H&E-stained section of a sentinel lymph node (breast cancer), from a whole-slide image, viewed at about 20×: the field is about 0.25 mm across.
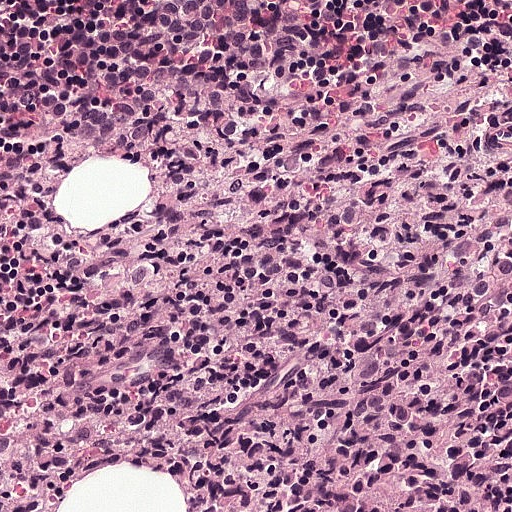
This field holds annotated metastatic tumour.
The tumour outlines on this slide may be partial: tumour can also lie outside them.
Tumour region outline (a closed clockwise path, crop pixels): (511, 0), (511, 511), (0, 511), (0, 271), (22, 176), (108, 108), (264, 108), (452, 6).
About 85% of the image area is annotated as tumour.